Question: 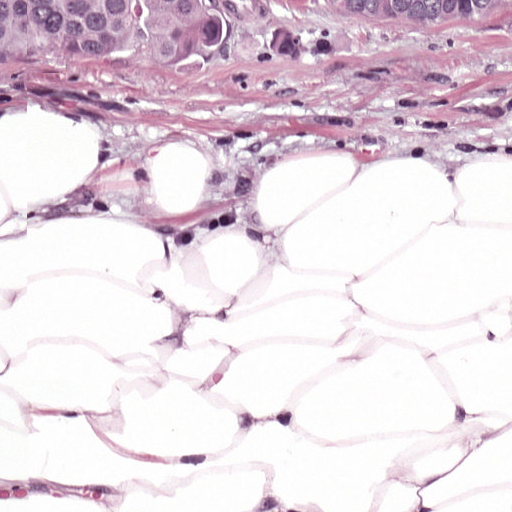
At roughly what magnification is this field shown?

Choices:
 (A) about 5×
 (B) about 40×
 (C) about 20×
 (D) about 2.5×
 (E) about 10×

Answer: (C) about 20×
This is a crop of a whole-slide image: an H&E-stained breast-cancer sentinel lymph node section at roughly 20× magnification (the crop spans about 0.25 mm).
Metastatic tumour outline, simplified to 6 points and listed clockwise in crop pixels (x, y): (0, 0), (511, 0), (511, 64), (399, 88), (144, 102), (0, 81).
Tumour covers about 20% of the frame.
Question: 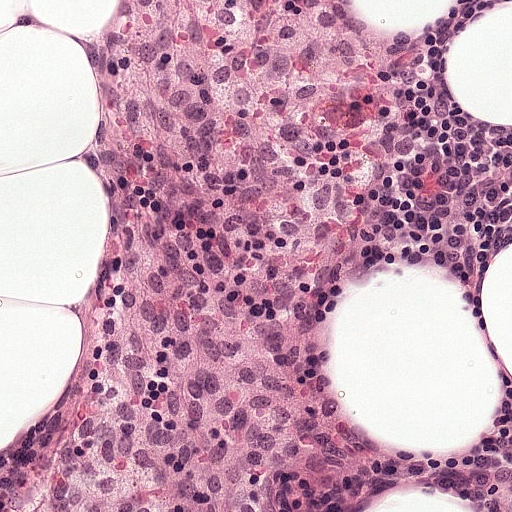
At roughly what magnification is this field shown?

Choices:
 (A) about 5×
 (B) about 40×
 (C) about 10×
 (D) about 20×
 (E) about 2.5×

Answer: (D) about 20×
A 0.25-mm field of an H&E-stained sentinel lymph node from a breast-cancer patient (whole-slide image), shown at about 20×.
Question: 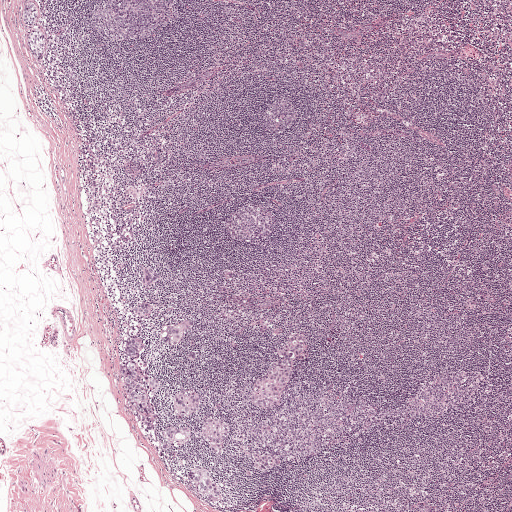
At roughly what magnification is this field shown?

Choices:
 (A) about 10×
 (B) about 40×
 (C) about 2.5×
 (D) about 20×
 (E) about 5×

Answer: (C) about 2.5×
Lymph node section stained with H&E, from a whole-slide image of a breast-cancer sentinel node. Magnification about 2.5×, about 2.0 mm across the frame.
Outlines of the eight largest metastatic tumour regions, each a closed clockwise path in crop pixels (x, y), largest first: region 1: (132, 336), (140, 336), (145, 339), (147, 345), (142, 357), (147, 362), (148, 372), (160, 382), (160, 386), (157, 391), (147, 390), (149, 398), (157, 416), (154, 430), (151, 431), (142, 429), (127, 409), (121, 378), (123, 365), (128, 361), (129, 358), (122, 358), (121, 355), (128, 338); region 2: (291, 333), (303, 335), (307, 339), (307, 355), (293, 362), (291, 376), (275, 405), (268, 408), (261, 408), (255, 404), (251, 396), (253, 386), (256, 380), (265, 375), (270, 363), (281, 359), (274, 353), (274, 350), (286, 344), (289, 334); region 3: (197, 465), (207, 467), (212, 471), (220, 486), (222, 500), (217, 502), (200, 494), (188, 486), (185, 480), (185, 472), (188, 469); region 4: (28, 0), (38, 5), (39, 15), (35, 24), (35, 27), (44, 29), (48, 38), (46, 51), (39, 59), (33, 58), (29, 52), (28, 38), (32, 28), (23, 20), (22, 17), (24, 7); region 5: (208, 418), (214, 418), (230, 424), (231, 431), (224, 443), (221, 457), (212, 456), (208, 446), (198, 435), (201, 424); region 6: (187, 425), (193, 427), (193, 433), (189, 443), (186, 446), (168, 450), (164, 459), (161, 459), (158, 454), (160, 447), (165, 443), (162, 432), (167, 426), (178, 427); region 7: (187, 319), (195, 319), (193, 328), (184, 332), (177, 344), (172, 346), (164, 345), (158, 336), (158, 332), (162, 324), (176, 324); region 8: (183, 389), (198, 394), (199, 398), (195, 411), (186, 417), (177, 416), (173, 401), (175, 394).
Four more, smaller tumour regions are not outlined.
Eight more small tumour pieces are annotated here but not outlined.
About 5% of the image area is annotated as tumour.
Question: 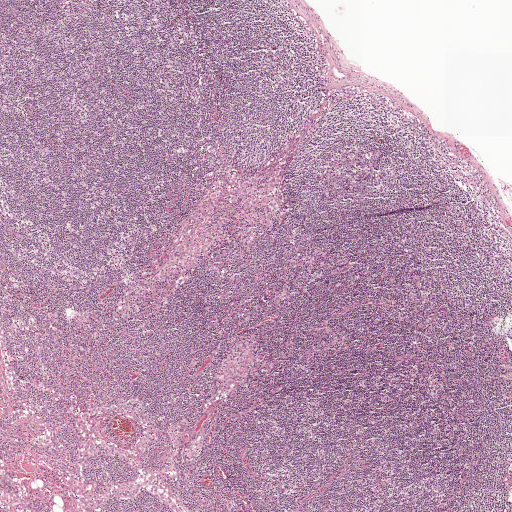
At roughly what magnification is this field shown?

Choices:
 (A) about 10×
 (B) about 2.5×
 (C) about 5×
 (D) about 20×
 (E) about 40×

Answer: (B) about 2.5×
H&E-stained section of a sentinel lymph node (breast cancer), from a whole-slide image, viewed at about 2.5×: the field is about 2.0 mm across.